Image:
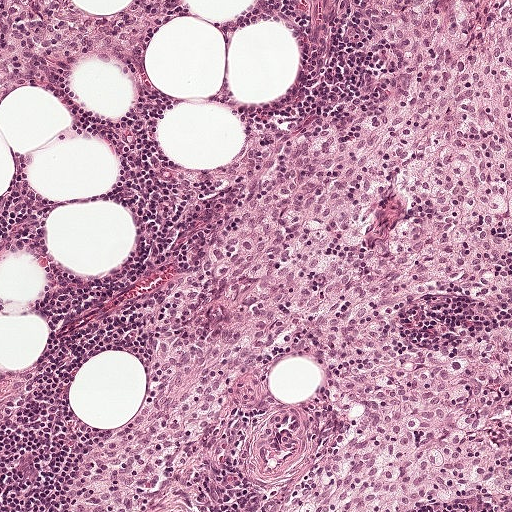
A 0.5-mm field of an H&E-stained sentinel lymph node from a breast-cancer patient (whole-slide image), shown at about 10×.
Question:
Does this lymph node field contain metastatic tumour?
Answer:
No. No metastatic tumour is outlined in this field.